Question: 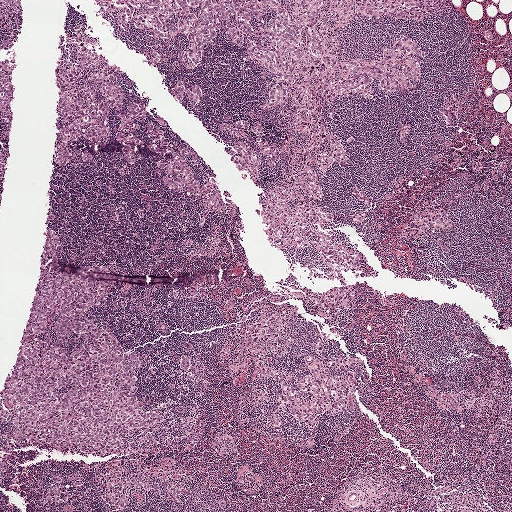
This is a crop of a whole-slide image: an H&E-stained breast-cancer sentinel lymph node section at roughly 2.5× magnification (the crop spans about 2.0 mm).
Roughly what share of this field is metastatic tumour?

Choices:
 (A) about 50% or more
 (B) about 10% to 20%
 (C) none: no tumour is outlined
 (D) about 25% to 45%
 (E) about 5% or less

Answer: (D) about 25% to 45%
The eight largest tumour regions' boundaries, simplified and listed clockwise, largest first: region 1: (440, 0), (425, 24), (360, 14), (339, 45), (339, 57), (354, 62), (398, 38), (422, 49), (414, 86), (355, 90), (331, 120), (348, 160), (318, 176), (331, 217), (324, 228), (363, 253), (367, 272), (335, 271), (279, 246), (261, 198), (279, 174), (256, 181), (237, 161), (238, 137), (221, 130), (222, 118), (252, 112), (265, 140), (289, 141), (267, 111), (280, 74), (222, 35), (189, 65), (185, 36), (133, 24), (141, 1); region 2: (48, 238), (69, 260), (111, 272), (114, 293), (95, 317), (141, 348), (141, 412), (167, 416), (148, 477), (183, 486), (184, 500), (108, 511), (106, 488), (138, 462), (47, 452), (16, 457), (0, 489), (0, 442), (16, 431), (0, 429), (0, 400); region 3: (78, 25), (100, 40), (85, 46), (129, 78), (128, 91), (165, 119), (175, 145), (197, 153), (192, 168), (199, 193), (163, 183), (158, 155), (141, 125), (144, 146), (127, 162), (114, 138), (112, 107), (108, 133), (92, 146), (89, 160), (58, 162), (55, 70), (68, 46), (67, 27); region 4: (320, 341), (327, 360), (357, 358), (365, 363), (357, 369), (358, 388), (350, 391), (347, 409), (336, 415), (319, 413), (314, 427), (288, 411), (283, 412), (282, 425), (276, 424), (285, 396), (282, 382), (297, 387), (304, 377), (311, 376), (307, 356), (322, 360), (317, 345); region 5: (257, 308), (275, 313), (281, 335), (287, 339), (286, 349), (277, 355), (262, 355), (259, 361), (282, 372), (284, 379), (265, 375), (247, 379), (253, 364), (250, 357), (242, 367), (226, 369), (228, 360), (217, 351), (222, 342), (226, 341), (230, 349), (234, 347), (246, 333); region 6: (425, 201), (435, 201), (437, 203), (435, 208), (443, 209), (454, 222), (454, 228), (442, 231), (433, 228), (417, 238), (402, 234), (403, 228), (412, 223), (416, 217), (419, 207); region 7: (353, 286), (355, 290), (352, 310), (341, 309), (338, 313), (332, 316), (323, 316), (310, 299), (313, 295), (327, 292), (333, 288); region 8: (0, 0), (19, 0), (19, 7), (7, 17), (17, 17), (17, 20), (18, 30), (12, 44), (5, 46), (0, 46), (0, 40), (7, 32), (4, 28), (0, 28).
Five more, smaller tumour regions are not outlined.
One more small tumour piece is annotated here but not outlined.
About 30% of the field is tumour.